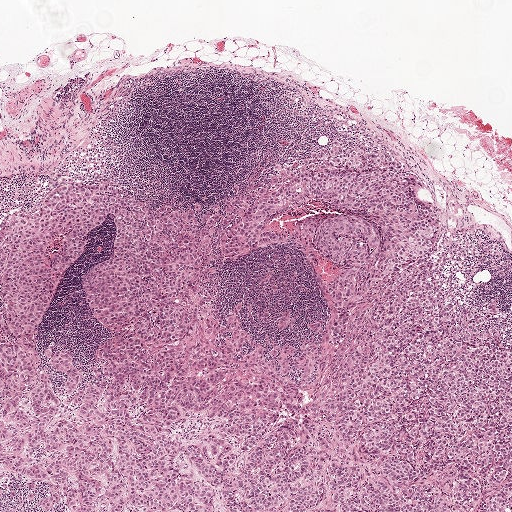
This is a crop of a whole-slide image: an H&E-stained breast-cancer sentinel lymph node section at roughly 2.5× magnification (the crop spans about 2.0 mm).
Question: Show where the tumour is in this image.
Answer: Metastatic tumour outline, simplified to 13 points and listed clockwise in crop pixels (x, y): (335, 140), (385, 147), (445, 213), (457, 295), (511, 322), (511, 511), (0, 511), (0, 219), (71, 180), (112, 182), (189, 208), (217, 205), (237, 182).
Tumour covers about 60% of the frame.